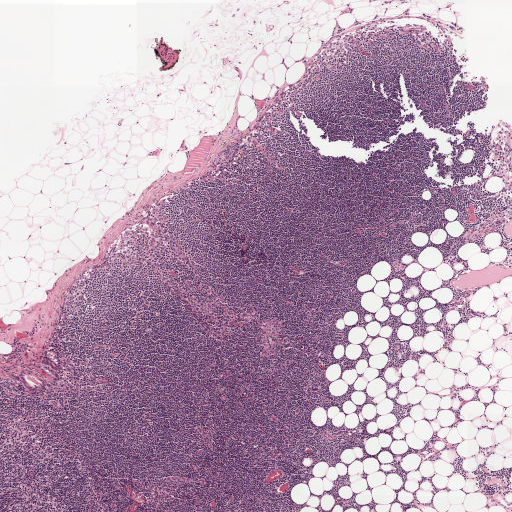
This is a crop of a whole-slide image: an H&E-stained breast-cancer sentinel lymph node section at roughly 2.5× magnification (the crop spans about 2.0 mm).
The outlined metastatic tumour's edge, as a closed clockwise path of 12 points: (235, 145), (235, 152), (228, 161), (230, 163), (228, 167), (223, 166), (221, 163), (215, 165), (212, 162), (213, 157), (217, 154), (228, 151).
The annotated tumour makes up under 5% of the crop.